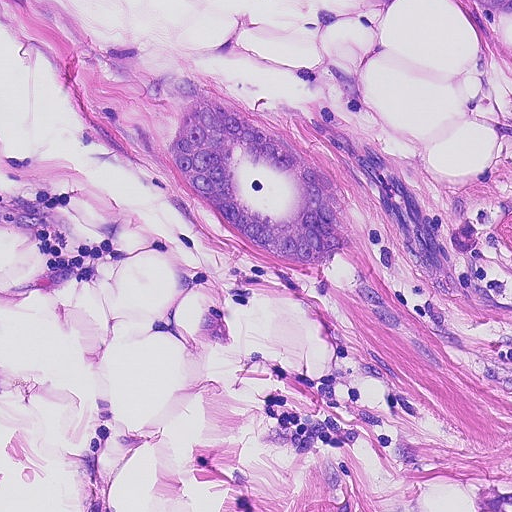
H&E-stained section of a sentinel lymph node (breast cancer), from a whole-slide image, viewed at about 20×: the field is about 0.23 mm across.
Boundaries of three metastatic tumour regions, simplified and listed clockwise, largest first: region 1: (154, 74), (176, 74), (236, 102), (312, 152), (340, 187), (368, 272), (418, 320), (464, 328), (511, 306), (511, 316), (472, 331), (437, 369), (382, 328), (355, 292), (269, 258), (232, 232), (184, 184), (165, 144), (168, 106), (142, 93); region 2: (471, 0), (511, 0), (511, 12), (483, 10); region 3: (361, 0), (391, 0), (380, 8), (362, 7).
Tumour covers about 10% of the frame.